Question: 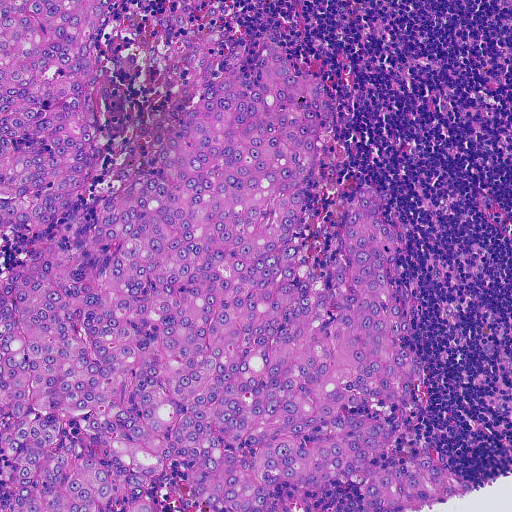
About what magnification does this crop show?

Choices:
 (A) about 10×
 (B) about 40×
 (C) about 20×
 (D) about 2.5×
 (E) about 5×

Answer: (A) about 10×
A 0.46-mm field of an H&E-stained sentinel lymph node from a breast-cancer patient (whole-slide image), shown at about 10×.
Boundaries of two metastatic tumour regions, simplified and listed clockwise, largest first: region 1: (274, 42), (325, 75), (338, 121), (306, 254), (332, 254), (361, 182), (404, 239), (408, 350), (426, 376), (390, 452), (475, 482), (413, 511), (359, 511), (340, 481), (272, 488), (286, 511), (223, 511), (163, 472), (154, 511), (0, 511), (0, 286), (120, 188), (214, 72), (248, 79); region 2: (0, 0), (126, 0), (112, 8), (98, 38), (109, 68), (95, 97), (103, 144), (98, 174), (54, 220), (26, 234), (0, 232).
The annotated tumour makes up about 65% of the crop.